This is a crop of a whole-slide image: an H&E-stained breast-cancer sentinel lymph node section at roughly 2.5× magnification (the crop spans about 1.9 mm).
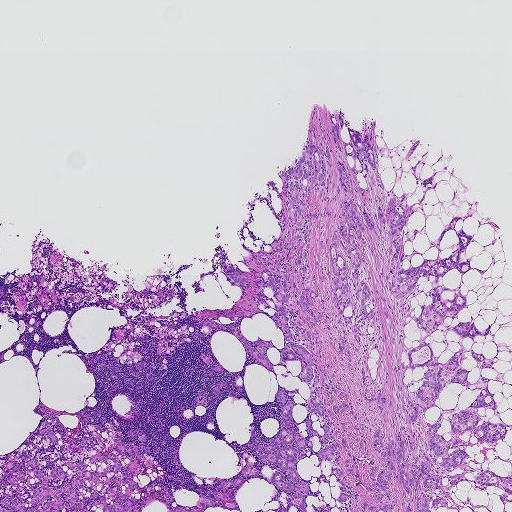
Question: Which parts of this field are metastatic tumour? Answer with the outline of each region, in pixels.
Answer: Four metastatic tumour regions, each outlined as a closed clockwise path in crop pixels (x, y), largest first: region 1: (322, 112), (375, 119), (410, 206), (428, 152), (437, 185), (405, 269), (473, 236), (468, 309), (430, 335), (420, 277), (404, 342), (443, 364), (445, 326), (493, 323), (494, 337), (462, 343), (497, 372), (461, 364), (511, 428), (458, 437), (511, 503), (272, 510), (275, 376), (200, 328), (284, 237); region 2: (111, 452), (121, 462), (119, 480), (131, 472), (139, 485), (128, 500), (141, 507), (148, 494), (157, 500), (143, 509), (0, 511), (0, 503), (16, 496), (17, 489), (6, 477), (22, 470), (26, 479), (20, 482), (19, 499), (31, 500), (42, 482), (29, 464), (34, 458), (45, 476), (58, 467), (70, 479), (76, 478), (76, 463), (82, 461), (84, 470), (106, 472), (112, 460), (94, 463), (89, 458); region 3: (253, 467), (259, 470), (260, 477), (254, 478), (244, 477), (245, 480), (244, 483), (240, 485), (237, 487), (232, 486), (220, 490), (222, 497), (221, 500), (218, 503), (222, 506), (222, 503), (225, 501), (231, 501), (237, 506), (238, 509), (234, 511), (214, 506), (206, 509), (203, 511), (171, 511), (177, 505), (188, 507), (196, 504), (198, 494), (202, 494), (215, 500), (214, 494), (206, 493), (221, 483), (240, 475), (241, 472), (247, 468); region 4: (43, 422), (46, 422), (49, 424), (51, 430), (58, 437), (58, 441), (53, 443), (50, 442), (48, 435), (42, 437), (38, 434), (39, 431), (41, 429), (45, 429), (42, 425).
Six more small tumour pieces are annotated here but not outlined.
Tumour covers about 30% of the frame.